Question: 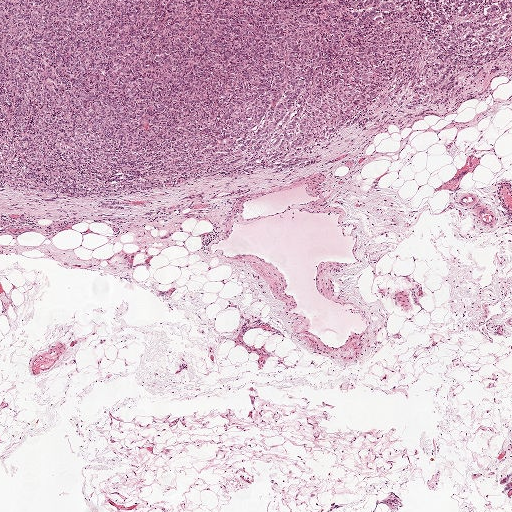
This is a crop of a whole-slide image: an H&E-stained breast-cancer sentinel lymph node section at roughly 2.5× magnification (the crop spans about 2.0 mm).
Estimate the proportion of this field that is metastatic tumour.

Choices:
 (A) about 10% to 20%
 (B) about 5% or less
 (C) none: no tumour is outlined
 (D) about 50% or more
 (E) about 25% to 45%

Answer: (E) about 25% to 45%
About 30% of the field is tumour.
One metastatic tumour region; its boundary, reduced to 7 corners and listed clockwise: (0, 0), (511, 0), (511, 74), (372, 129), (322, 168), (160, 201), (1, 187).